Image:
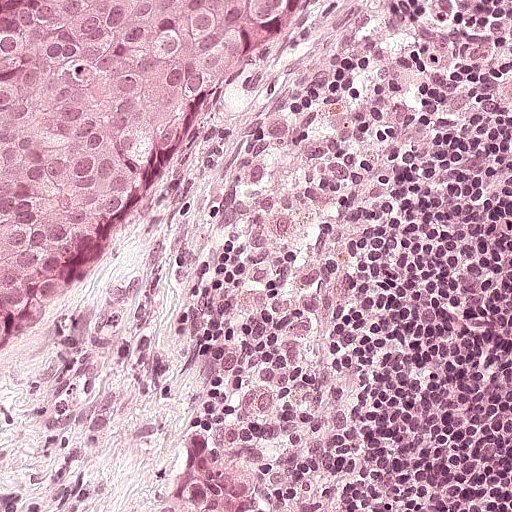
Lymph node section stained with H&E, from a whole-slide image of a breast-cancer sentinel node. Magnification about 20×, about 0.25 mm across the frame.
Question:
Does this lymph node field contain metastatic tumour?
Answer:
Yes.
One metastatic tumour region; its boundary, reduced to 7 corners and listed clockwise: (0, 0), (277, 0), (240, 84), (192, 152), (143, 193), (87, 282), (2, 357).
Tumour covers about 20% of the frame.

Image:
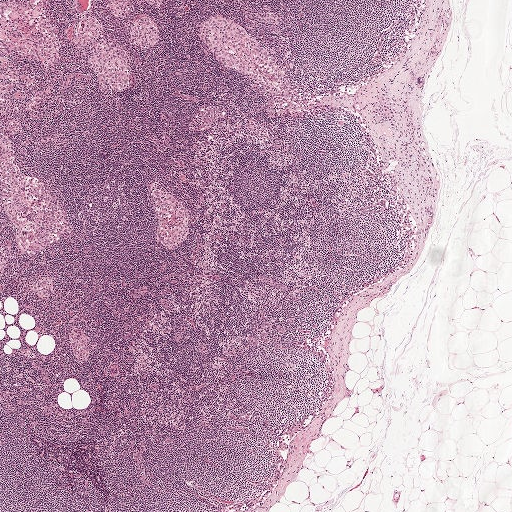
This is a crop of a whole-slide image: an H&E-stained breast-cancer sentinel lymph node section at roughly 2.5× magnification (the crop spans about 2.0 mm).
Question:
Does this lymph node field contain metastatic tumour?
Answer:
Yes.
Tumour region outline (a closed clockwise path, crop pixels): (380, 96), (392, 101), (401, 115), (418, 121), (421, 143), (429, 154), (436, 190), (433, 199), (425, 199), (427, 212), (420, 235), (413, 218), (404, 217), (404, 212), (411, 208), (411, 201), (397, 181), (397, 163), (389, 151), (394, 144), (394, 132), (369, 120), (371, 105).
Under 5% of this field is tumour.

Image:
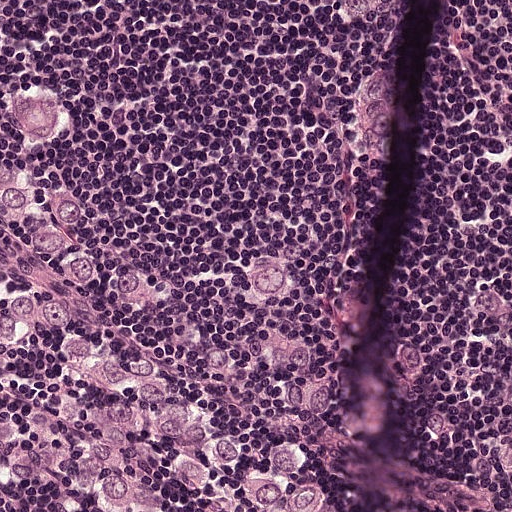
This is a crop of a whole-slide image: an H&E-stained breast-cancer sentinel lymph node section at roughly 20× magnification (the crop spans about 0.25 mm).
Question:
Does this lymph node field contain metastatic tumour?
Answer:
Yes.
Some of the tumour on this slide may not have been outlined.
The outlined metastatic tumour's edge, as a closed clockwise path of 15 points: (0, 115), (35, 159), (61, 219), (149, 304), (357, 378), (440, 378), (511, 358), (511, 511), (401, 511), (420, 472), (424, 388), (331, 377), (308, 402), (297, 508), (0, 511).
The annotated tumour makes up about 30% of the crop.

Image:
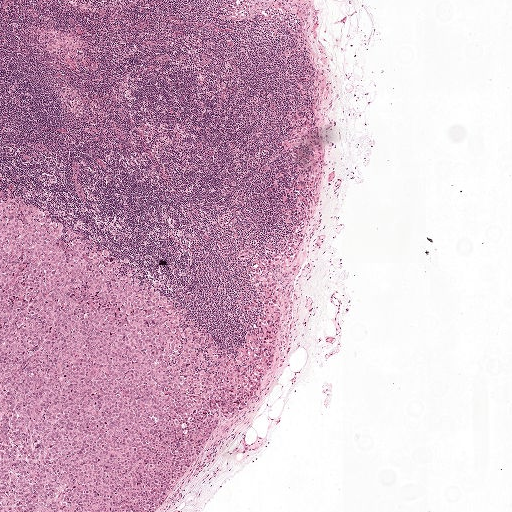
Lymph node section stained with H&E, from a whole-slide image of a breast-cancer sentinel node. Magnification about 2.5×, about 2.0 mm across the frame.
Question:
Does this lymph node field contain metastatic tumour?
Answer:
Yes.
Boundaries of two metastatic tumour regions, simplified and listed clockwise, largest first: region 1: (0, 193), (148, 273), (222, 355), (264, 320), (273, 325), (278, 349), (251, 370), (181, 476), (151, 489), (134, 510), (0, 511); region 2: (303, 74), (318, 95), (325, 136), (324, 191), (289, 311), (281, 318), (262, 318), (248, 308), (247, 292), (236, 264), (244, 254), (274, 248), (284, 231), (283, 205), (292, 185), (292, 173), (278, 144), (278, 134), (283, 121), (299, 100).
About 25% of the image area is annotated as tumour.